Question: 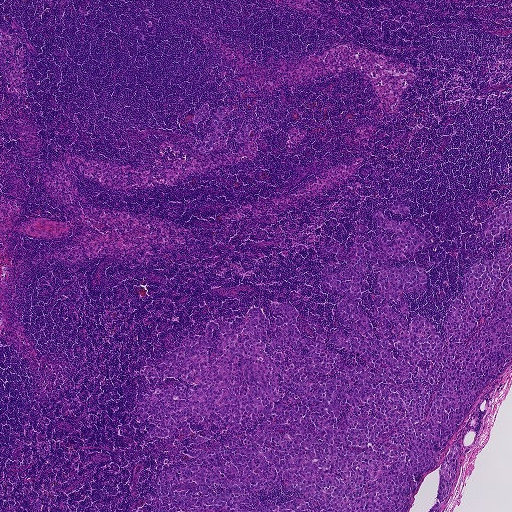
A 1.9-mm field of an H&E-stained sentinel lymph node from a breast-cancer patient (whole-slide image), shown at about 2.5×.
Estimate the proportion of this field that is metastatic tumour.

Choices:
 (A) about 5% or less
 (B) about 10% to 20%
 (C) about 50% or more
 (D) about 25% to 45%
 (E) none: no tumour is outlined

Answer: (D) about 25% to 45%
Outlines of seven tumour regions, largest first (closed clockwise paths, crop pixels): region 1: (373, 212), (433, 234), (387, 260), (424, 269), (393, 306), (444, 346), (465, 271), (511, 249), (511, 360), (407, 511), (159, 511), (158, 474), (196, 459), (167, 454), (190, 439), (177, 427), (145, 437), (138, 400), (196, 388), (177, 377), (129, 373), (214, 321), (209, 363), (224, 322), (240, 342), (277, 302), (378, 372), (330, 338), (350, 327), (321, 272), (351, 261), (320, 249), (343, 246), (347, 256), (362, 225), (392, 247), (393, 234); region 2: (459, 442), (461, 448), (457, 470), (449, 496), (440, 504), (439, 511), (427, 511), (436, 503), (438, 470), (453, 444); region 3: (510, 197), (511, 197), (511, 229), (504, 232), (497, 240), (490, 240), (485, 243), (480, 239), (480, 236), (485, 224), (494, 215), (495, 209); region 4: (219, 106), (222, 106), (226, 110), (222, 118), (222, 122), (225, 124), (225, 127), (214, 148), (205, 152), (198, 150), (199, 146), (203, 141), (209, 140), (214, 132), (215, 128), (211, 127), (210, 121); region 5: (247, 124), (251, 124), (251, 128), (248, 137), (243, 141), (240, 142), (236, 141), (235, 138), (236, 135), (244, 125); region 6: (391, 203), (393, 204), (394, 206), (396, 206), (402, 204), (408, 207), (409, 213), (406, 214), (393, 214), (389, 208), (389, 204); region 7: (205, 103), (208, 105), (206, 111), (198, 122), (195, 123), (192, 121), (193, 114), (201, 108).
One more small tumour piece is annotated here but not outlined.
About 25% of the field is tumour.
Question: 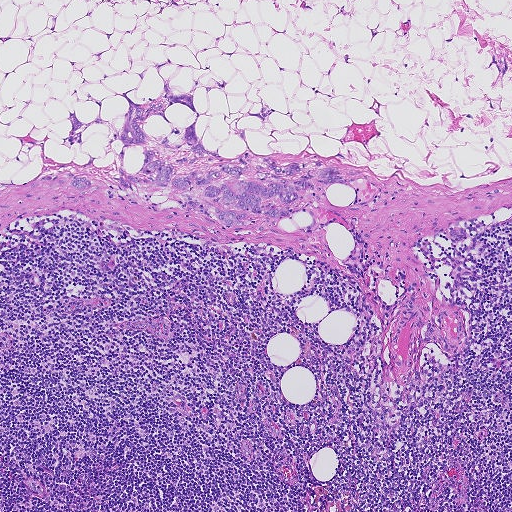
A 0.93-mm field of an H&E-stained sentinel lymph node from a breast-cancer patient (whole-slide image), shown at about 5×.
Estimate the proportion of this field that is metastatic tumour.

Choices:
 (A) about 25% to 45%
 (B) none: no tumour is outlined
 (C) about 10% to 20%
 (D) about 50% or more
 (E) about 5% or less

Answer: (E) about 5% or less
About 5% of the field is tumour.
Boundaries of eight metastatic tumour regions, simplified and listed clockwise, largest first: region 1: (148, 150), (152, 161), (175, 166), (172, 179), (189, 172), (205, 178), (214, 170), (221, 175), (209, 180), (219, 186), (232, 176), (221, 168), (228, 162), (244, 170), (242, 180), (300, 178), (318, 188), (299, 192), (292, 203), (260, 197), (286, 204), (290, 216), (249, 213), (244, 218), (253, 222), (242, 226), (222, 224), (214, 207), (242, 210), (205, 198), (204, 186), (181, 191), (148, 178), (124, 188), (119, 168), (137, 171); region 2: (193, 79), (209, 87), (220, 80), (227, 83), (224, 92), (213, 88), (207, 94), (205, 88), (197, 87), (193, 98), (199, 114), (197, 118), (184, 104), (169, 106), (164, 112), (178, 128), (196, 121), (195, 132), (203, 146), (223, 158), (206, 156), (191, 163), (174, 161), (193, 155), (186, 145), (174, 151), (160, 146), (162, 138), (172, 128), (160, 117), (149, 117), (147, 114), (151, 101), (162, 103), (163, 109), (168, 103), (160, 93), (166, 80), (174, 94), (190, 90); region 3: (133, 104), (140, 104), (145, 109), (140, 122), (142, 129), (145, 135), (144, 142), (123, 143), (120, 137), (127, 109); region 4: (88, 92), (92, 96), (102, 101), (100, 114), (104, 124), (95, 124), (89, 127), (82, 133), (83, 144), (80, 145), (77, 142), (70, 147), (68, 145), (67, 135), (71, 128), (68, 119), (69, 110), (71, 112), (76, 110), (77, 118), (85, 123), (95, 118), (98, 106), (87, 101); region 5: (330, 165), (338, 167), (340, 172), (337, 176), (343, 178), (344, 182), (326, 184), (316, 181), (320, 170); region 6: (294, 162), (302, 166), (302, 170), (294, 174), (289, 175), (280, 175), (275, 174), (269, 167), (268, 163), (277, 164), (281, 166); region 7: (264, 104), (267, 104), (276, 110), (268, 117), (265, 121), (262, 122), (254, 116), (249, 116), (249, 113), (255, 114), (257, 112); region 8: (80, 176), (86, 177), (91, 182), (89, 189), (82, 189), (74, 188), (71, 182), (76, 177).
Question: 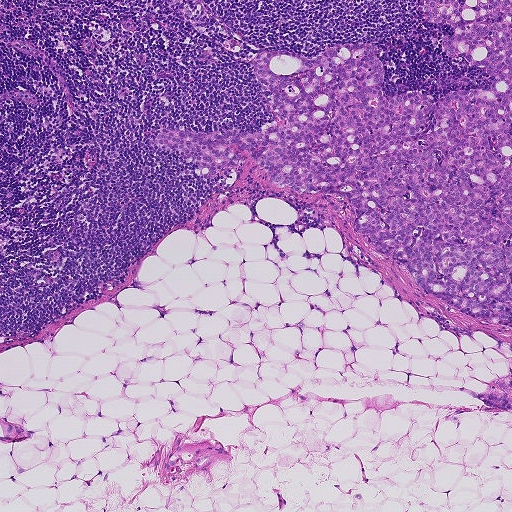
H&E-stained section of a sentinel lymph node (breast cancer), from a whole-slide image, viewed at about 5×: the field is about 0.93 mm across.
Estimate the proportion of this field that is metastatic tumour.

Choices:
 (A) about 5% or less
 (B) about 25% to 45%
 (C) none: no tumour is outlined
 (D) about 50% or more
 (E) about 10% to 20%

Answer: (E) about 10% to 20%
About 20% of the field is tumour.
Two metastatic tumour regions, each outlined as a closed clockwise path in crop pixels (x, y), largest first: region 1: (420, 0), (511, 0), (511, 327), (416, 290), (368, 248), (339, 194), (273, 186), (246, 154), (233, 185), (226, 173), (195, 175), (156, 131), (272, 122), (253, 56), (369, 44), (385, 89), (419, 88), (436, 103), (494, 78), (444, 55), (451, 26), (423, 23); region 2: (511, 374), (511, 409), (488, 409), (477, 394), (486, 389), (498, 375).
Question: 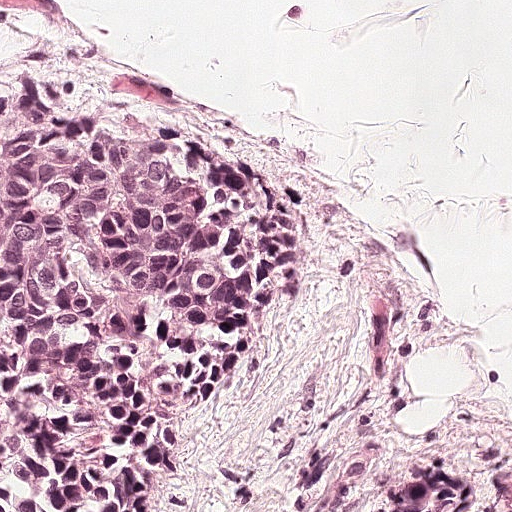
H&E-stained section of a sentinel lymph node (breast cancer), from a whole-slide image, viewed at about 20×: the field is about 0.25 mm across.
Estimate the proportion of this field that is metastatic tumour.

Choices:
 (A) none: no tumour is outlined
 (B) about 10% to 20%
 (C) about 5% or less
 (D) about 50% or more
 (E) about 25% to 45%

Answer: (E) about 25% to 45%
About 40% of the field is tumour.
Metastatic tumour outline, simplified to 10 points and listed clockwise in crop pixels (x, y): (2, 78), (113, 95), (240, 141), (294, 230), (298, 276), (279, 324), (246, 375), (172, 436), (147, 511), (0, 511).